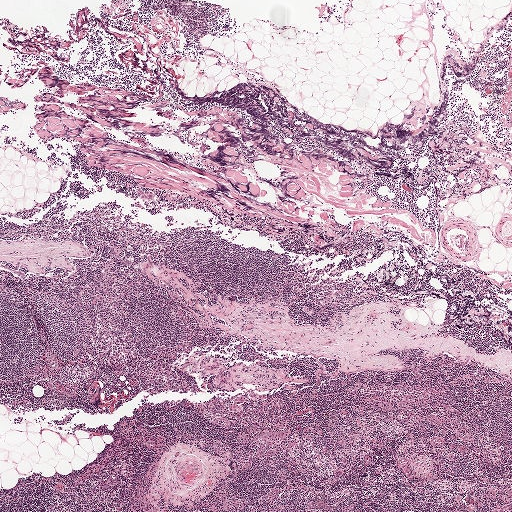
This is a crop of a whole-slide image: an H&E-stained breast-cancer sentinel lymph node section at roughly 2.5× magnification (the crop spans about 2.0 mm).
Three metastatic tumour regions, each outlined as a closed clockwise path in crop pixels (x, y), largest first: region 1: (239, 394), (244, 396), (244, 401), (241, 403), (244, 407), (239, 413), (231, 413), (227, 410), (233, 399); region 2: (138, 187), (145, 188), (155, 194), (155, 197), (154, 200), (152, 201), (143, 201), (141, 200), (140, 195), (135, 194), (131, 192), (131, 190), (133, 188); region 3: (250, 390), (258, 393), (264, 393), (267, 395), (267, 397), (265, 399), (261, 400), (254, 399), (249, 397), (247, 394).
Tumour covers under 5% of the frame.